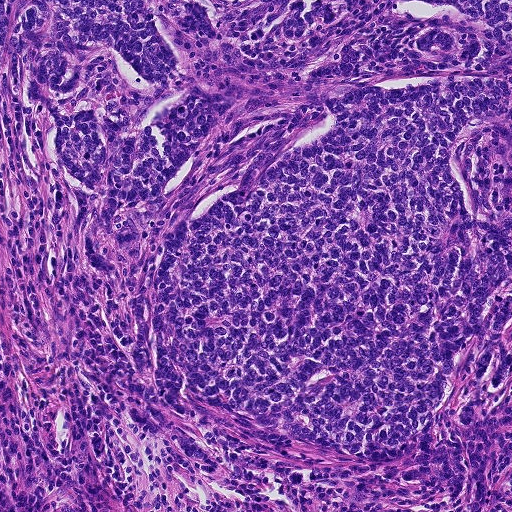
This is a crop of a whole-slide image: an H&E-stained breast-cancer sentinel lymph node section at roughly 10× magnification (the crop spans about 0.46 mm).
Three metastatic tumour regions, each outlined as a closed clockwise path in crop pixels (x, y), largest first: region 1: (0, 0), (511, 0), (511, 394), (498, 408), (494, 450), (511, 464), (511, 511), (469, 511), (470, 500), (451, 496), (419, 511), (338, 511), (416, 496), (406, 478), (263, 438), (171, 394), (144, 363), (140, 302), (196, 188), (136, 202), (95, 195), (50, 150), (43, 113), (0, 80); region 2: (141, 229), (138, 239), (130, 244), (120, 247), (110, 245), (99, 248), (104, 256), (113, 262), (118, 271), (108, 274), (89, 265), (84, 257), (80, 236), (89, 230), (109, 233); region 3: (172, 429), (183, 433), (210, 455), (212, 466), (200, 466), (188, 463), (172, 443).
The annotated tumour makes up about 75% of the crop.